Image:
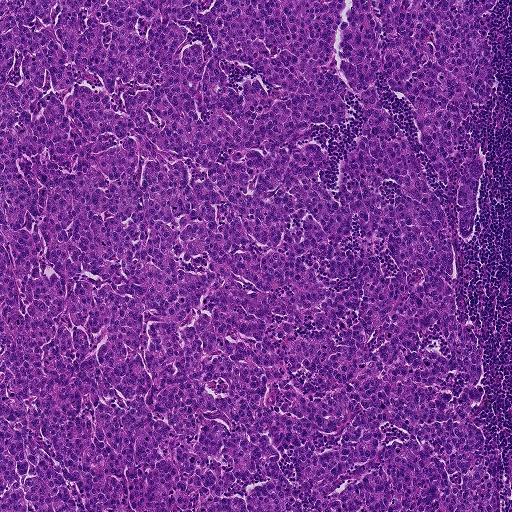
H&E-stained section of a sentinel lymph node (breast cancer), from a whole-slide image, viewed at about 5×: the field is about 0.93 mm across.
Question:
Is there metastatic carcinoma in this field?
Answer:
Yes.
One metastatic tumour region; its boundary, reduced to 22 corners and listed clockwise: (0, 0), (496, 0), (482, 20), (495, 89), (461, 133), (483, 167), (470, 235), (459, 236), (458, 158), (446, 185), (409, 99), (379, 71), (374, 81), (450, 228), (456, 300), (484, 364), (486, 393), (469, 416), (490, 473), (508, 485), (503, 504), (0, 511).
About 90% of the image area is annotated as tumour.

Image:
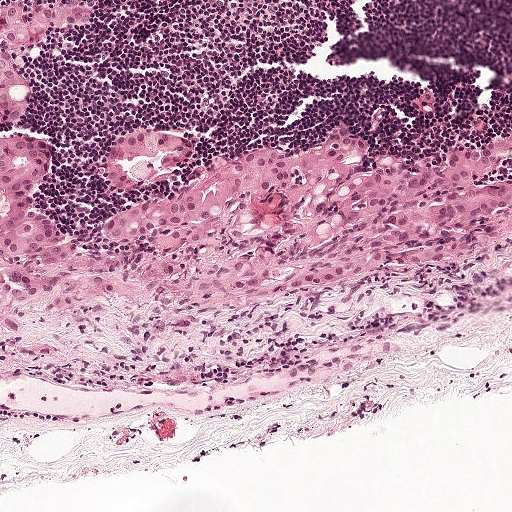
H&E-stained section of a sentinel lymph node (breast cancer), from a whole-slide image, viewed at about 10×: the field is about 0.5 mm across.
Question:
Is there metastatic carcinoma in this field?
Answer:
Yes.
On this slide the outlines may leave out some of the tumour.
Tumour region outline (a closed clockwise path, crop pixels): (0, 0), (96, 0), (88, 25), (16, 58), (34, 81), (16, 123), (52, 154), (43, 207), (70, 232), (136, 197), (102, 150), (107, 132), (132, 118), (183, 126), (209, 155), (336, 119), (356, 123), (379, 156), (511, 130), (511, 230), (302, 290), (85, 264), (0, 303).
The annotated tumour makes up about 25% of the crop.

Image:
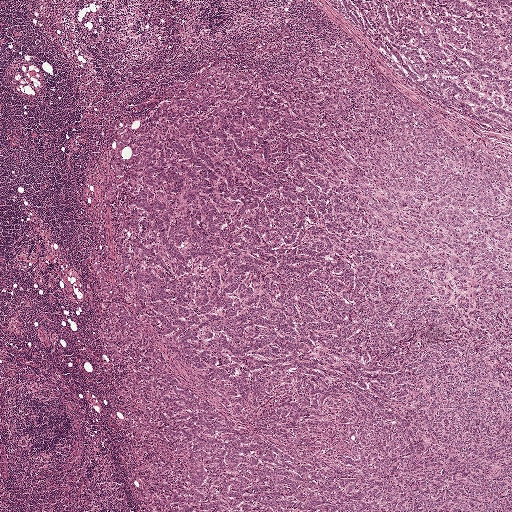
H&E-stained section of a sentinel lymph node (breast cancer), from a whole-slide image, viewed at about 2.5×: the field is about 2.0 mm across.
Question:
Is there metastatic carcinoma in this field?
Answer:
Yes.
One metastatic tumour region; its boundary, reduced to 9 corners and listed clockwise: (282, 0), (511, 0), (511, 511), (142, 507), (90, 337), (88, 187), (151, 136), (192, 73), (276, 51).
About 75% of the image area is annotated as tumour.

Image:
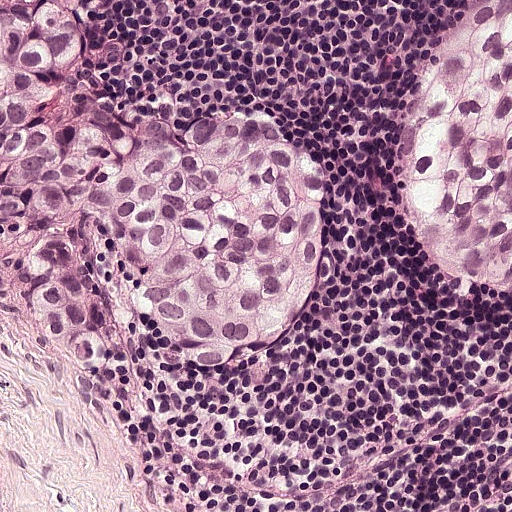
This is a crop of a whole-slide image: an H&E-stained breast-cancer sentinel lymph node section at roughly 20× magnification (the crop spans about 0.25 mm).
Question:
Is there metastatic carcinoma in this field?
Answer:
Yes.
Outlines of two tumour regions, largest first (closed clockwise paths, crop pixels): region 1: (0, 0), (72, 0), (96, 12), (119, 116), (262, 116), (292, 126), (329, 166), (322, 259), (283, 340), (246, 366), (158, 346), (124, 372), (82, 367), (56, 344), (16, 242), (5, 245); region 2: (511, 0), (511, 296), (498, 300), (458, 294), (418, 267), (406, 242), (405, 152), (426, 72), (450, 40), (462, 3).
Tumour covers about 40% of the frame.